Question: 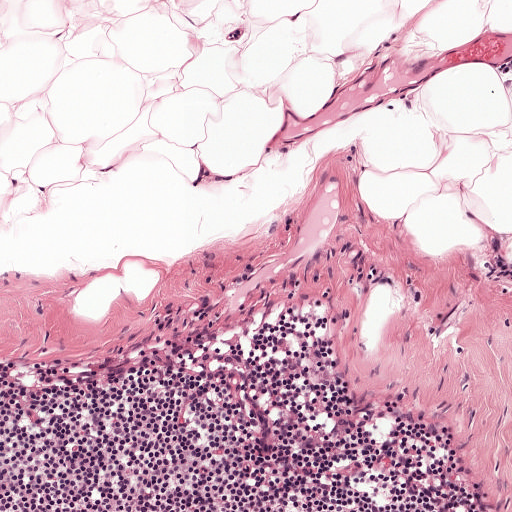
At roughly what magnification is this field shown?

Choices:
 (A) about 5×
 (B) about 20×
 (C) about 2.5×
 (D) about 40×
 (E) about 10×

Answer: (E) about 10×
H&E-stained section of a sentinel lymph node (breast cancer), from a whole-slide image, viewed at about 10×: the field is about 0.5 mm across.